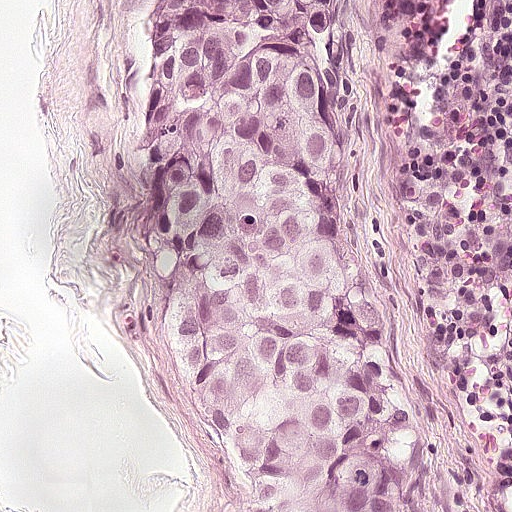
A 0.25-mm field of an H&E-stained sentinel lymph node from a breast-cancer patient (whole-slide image), shown at about 20×.
One metastatic tumour region; its boundary, reduced to 11 corners and listed clockwise: (350, 0), (364, 21), (360, 164), (382, 212), (379, 334), (447, 511), (240, 511), (177, 425), (148, 230), (148, 106), (166, 6).
The annotated tumour makes up about 45% of the crop.